Question: 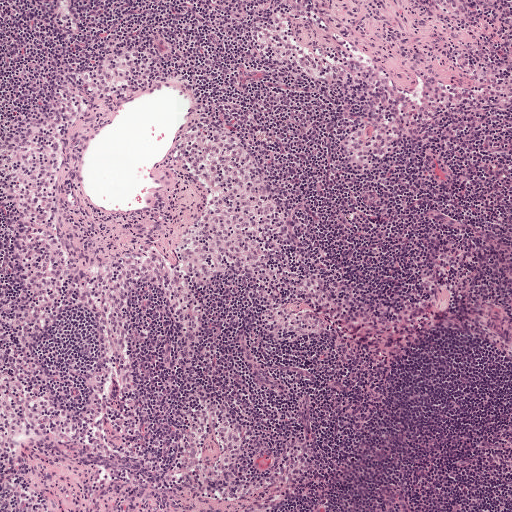
About what magnification does this crop show?

Choices:
 (A) about 20×
 (B) about 5×
 (C) about 2.5×
 (D) about 10×
 (E) about 40×

Answer: (B) about 5×
Lymph node section stained with H&E, from a whole-slide image of a breast-cancer sentinel node. Magnification about 5×, about 1 mm across the frame.